Question: 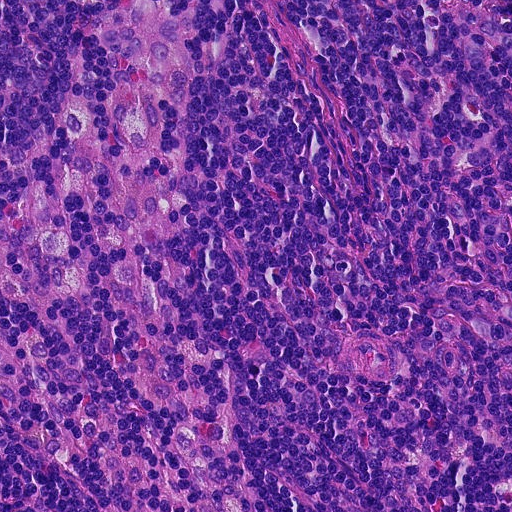
Which magnification is this H&E lymph node field most likely shown at?

Choices:
 (A) about 40×
 (B) about 5×
 (C) about 10×
 (D) about 2.5×
 (E) about 20×

Answer: (E) about 20×
Lymph node section stained with H&E, from a whole-slide image of a breast-cancer sentinel node. Magnification about 20×, about 0.23 mm across the frame.